Question: 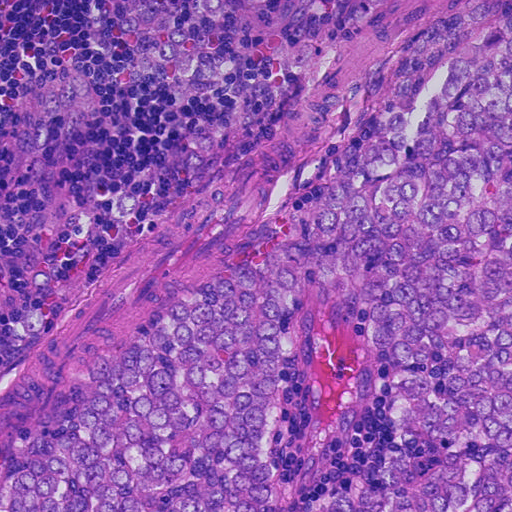
A 0.23-mm field of an H&E-stained sentinel lymph node from a breast-cancer patient (whole-slide image), shown at about 20×.
Roughly what share of this field is metastatic tumour?

Choices:
 (A) about 5% or less
 (B) none: no tumour is outlined
 (C) about 25% to 45%
 (D) about 50% or more
 (E) about 10% to 20%

Answer: (D) about 50% or more
Boundaries of two metastatic tumour regions, simplified and listed clockwise, largest first: region 1: (183, 0), (511, 0), (511, 511), (0, 511), (16, 464), (140, 336), (339, 186), (377, 136), (318, 128), (293, 109), (250, 30), (188, 22); region 2: (46, 262), (63, 272), (60, 315), (39, 338), (18, 336), (21, 271).
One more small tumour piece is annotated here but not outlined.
About 65% of the field is tumour.